Question: 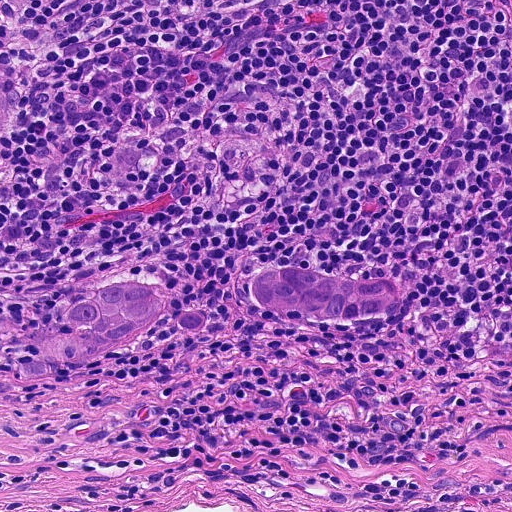
Lymph node section stained with H&E, from a whole-slide image of a breast-cancer sentinel node. Magnification about 20×, about 0.23 mm across the frame.
Roughly what share of this field is metastatic tumour?

Choices:
 (A) about 5% or less
 (B) about 25% to 45%
 (C) none: no tumour is outlined
 (D) about 50% or more
 (E) about 10% to 20%

Answer: (A) about 5% or less
About 5% of the field is tumour.
Two metastatic tumour regions, each outlined as a closed clockwise path in crop pixels (x, y), largest first: region 1: (281, 258), (374, 274), (414, 294), (380, 324), (288, 328), (246, 308), (242, 294), (167, 295), (141, 334), (100, 356), (56, 367), (22, 337), (52, 313), (95, 290), (141, 275), (176, 287), (222, 290), (245, 287); region 2: (0, 77), (21, 82), (2, 127), (0, 128).